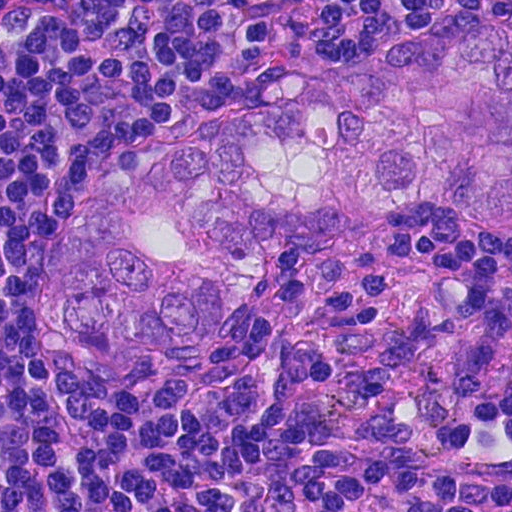
A 0.12-mm field of an H&E-stained sentinel lymph node from a breast-cancer patient (whole-slide image), shown at about 40×.
Tumour region outline (a closed clockwise path, crop pixels): (454, 19), (511, 41), (511, 241), (441, 209), (299, 213), (265, 245), (249, 291), (217, 325), (129, 375), (83, 385), (47, 355), (50, 261), (69, 216), (189, 133), (409, 34).
The annotated tumour makes up about 30% of the crop.